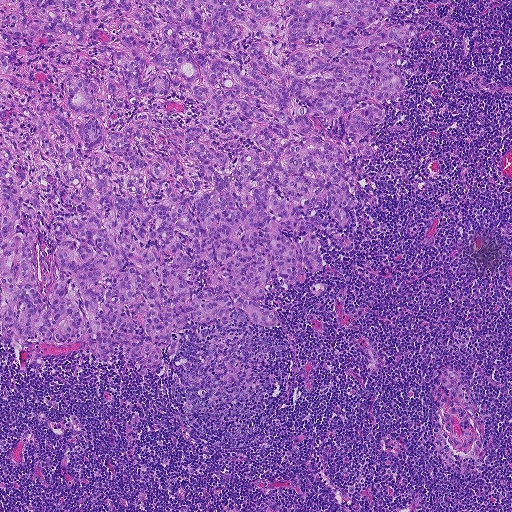
Lymph node section stained with H&E, from a whole-slide image of a breast-cancer sentinel node. Magnification about 5×, about 0.93 mm across the frame.
The outlined metastatic tumour's edge, as a closed clockwise path of 24 points: (0, 0), (401, 0), (370, 31), (434, 35), (384, 46), (408, 85), (380, 105), (378, 152), (347, 156), (354, 247), (314, 232), (322, 271), (264, 300), (291, 341), (249, 317), (189, 321), (176, 360), (162, 348), (141, 376), (119, 351), (108, 368), (84, 351), (24, 369), (8, 344).
About 45% of the image area is annotated as tumour.